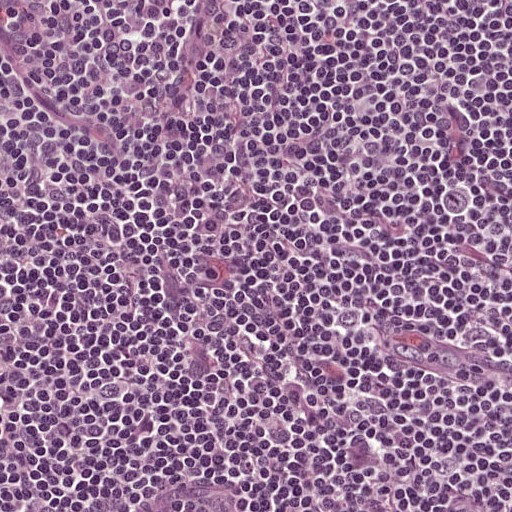
A 0.25-mm field of an H&E-stained sentinel lymph node from a breast-cancer patient (whole-slide image), shown at about 20×.